A 0.23-mm field of an H&E-stained sentinel lymph node from a breast-cancer patient (whole-slide image), shown at about 20×.
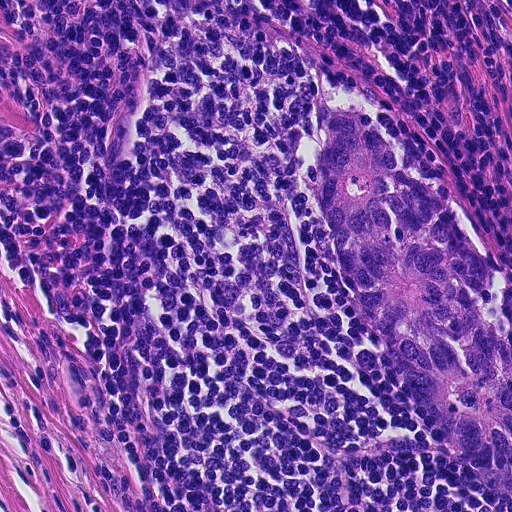
Question: Is any metastatic breast cancer visible in this crop?
Answer: Yes.
One metastatic tumour region; its boundary, reduced to 11 corners and listed clockwise: (324, 100), (378, 109), (401, 124), (495, 254), (498, 309), (511, 328), (510, 511), (422, 431), (349, 318), (303, 182), (301, 152).
Tumour covers about 20% of the frame.